Lymph node section stained with H&E, from a whole-slide image of a breast-cancer sentinel node. Magnification about 5×, about 0.93 mm across the frame.
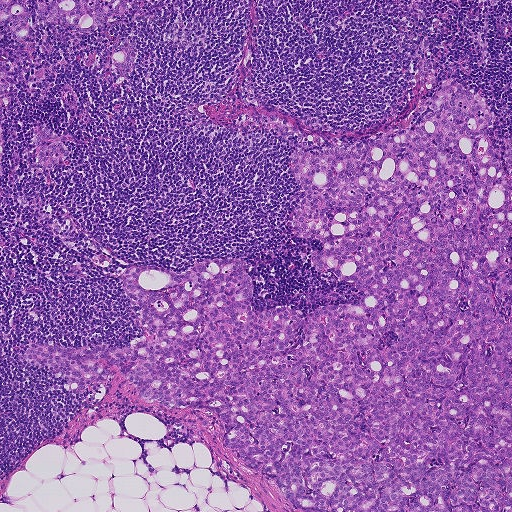
Outlines of three tumour regions, largest first (closed clockwise paths, crop pixels): region 1: (447, 80), (488, 102), (498, 153), (511, 136), (511, 511), (293, 510), (208, 409), (142, 401), (114, 369), (102, 400), (64, 390), (25, 346), (142, 336), (130, 266), (238, 258), (262, 310), (358, 304), (313, 270), (320, 241), (288, 229), (306, 136), (361, 141); region 2: (0, 0), (147, 0), (130, 7), (122, 18), (123, 37), (137, 43), (139, 52), (128, 78), (113, 85), (104, 82), (103, 64), (112, 39), (122, 36), (121, 19), (72, 45), (56, 38), (45, 24), (36, 24), (34, 40), (26, 45), (17, 43), (6, 30), (0, 35); region 3: (0, 62), (13, 63), (18, 70), (16, 75), (8, 75), (16, 78), (19, 87), (12, 92), (13, 101), (10, 108), (33, 126), (42, 125), (57, 135), (68, 149), (68, 157), (52, 166), (46, 172), (40, 166), (33, 149), (30, 132), (32, 126), (9, 109), (0, 108).
About 45% of the image area is annotated as tumour.